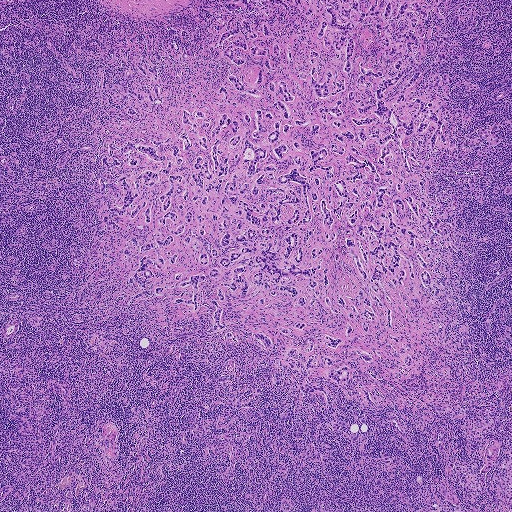
This is a crop of a whole-slide image: an H&E-stained breast-cancer sentinel lymph node section at roughly 2.5× magnification (the crop spans about 1.9 mm).
Outlines of the eight largest metastatic tumour regions, each a closed clockwise path in crop pixels (x, y), largest first: region 1: (235, 0), (289, 9), (256, 27), (305, 69), (301, 0), (447, 0), (459, 62), (418, 85), (448, 74), (436, 95), (465, 118), (421, 157), (457, 232), (430, 247), (430, 291), (379, 282), (390, 328), (384, 304), (364, 333), (298, 276), (305, 307), (225, 292), (215, 332), (209, 279), (193, 313), (183, 289), (129, 304), (142, 253), (101, 221), (98, 180), (124, 174), (98, 154), (183, 130), (182, 106), (232, 112), (212, 16); region 2: (345, 365), (350, 371), (349, 380), (347, 383), (338, 384), (328, 377), (326, 374), (331, 368), (338, 368); region 3: (475, 128), (489, 129), (497, 133), (499, 141), (497, 145), (490, 148), (486, 148), (485, 140), (478, 136), (474, 133); region 4: (315, 353), (319, 354), (327, 356), (331, 358), (332, 362), (330, 365), (313, 368), (309, 368), (306, 367), (306, 362), (310, 355); region 5: (327, 398), (331, 403), (331, 405), (338, 419), (345, 422), (345, 426), (345, 430), (338, 433), (335, 433), (332, 431), (331, 426), (332, 422), (327, 408), (328, 405), (326, 402); region 6: (297, 379), (305, 380), (312, 384), (323, 386), (325, 390), (322, 392), (314, 391), (306, 393), (302, 392), (300, 389); region 7: (326, 334), (334, 337), (342, 338), (343, 342), (334, 349), (324, 344), (322, 340), (324, 336); region 8: (391, 334), (398, 338), (401, 342), (409, 356), (411, 364), (408, 365), (404, 364), (403, 360), (405, 354), (401, 355), (397, 353), (400, 346), (397, 343), (393, 342), (390, 339).
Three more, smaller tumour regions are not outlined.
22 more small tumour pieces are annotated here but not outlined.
About 35% of this field is tumour.